A 0.25-mm field of an H&E-stained sentinel lymph node from a breast-cancer patient (whole-slide image), shown at about 20×.
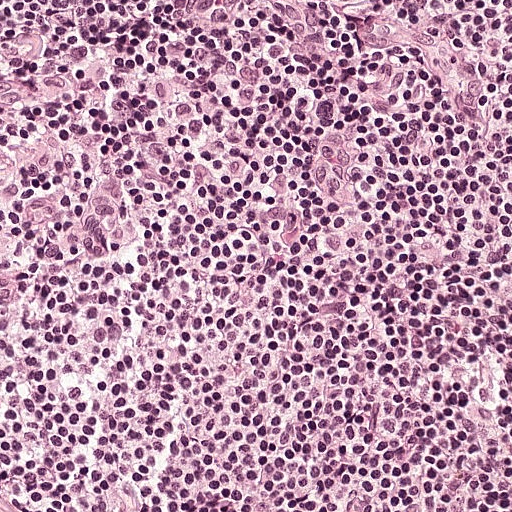
Question: Does this lymph node field contain metastatic tumour?
Answer: No. No metastatic tumour is outlined in this field.